Question: 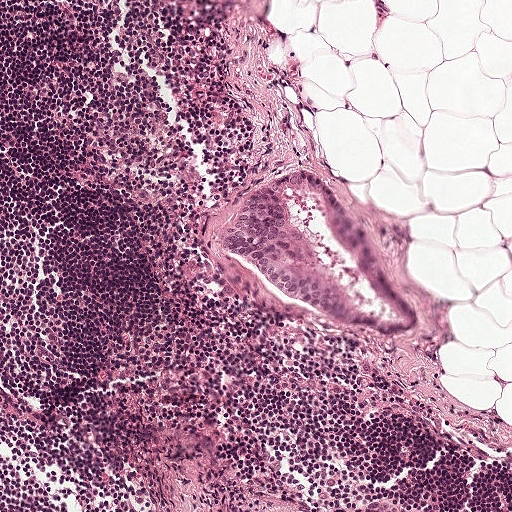
H&E-stained section of a sentinel lymph node (breast cancer), from a whole-slide image, viewed at about 10×: the field is about 0.5 mm across.
About how much of this crop is taken up by metastatic carcinoma?

Choices:
 (A) about 5% or less
 (B) none: no tumour is outlined
 (C) about 25% to 45%
 (D) about 50% or more
 (E) about 10% to 20%

Answer: (A) about 5% or less
About 5% of the field is tumour.
Tumour region outline (a closed clockwise path, crop pixels): (300, 169), (306, 172), (306, 188), (297, 192), (288, 204), (292, 220), (303, 234), (306, 259), (315, 275), (324, 282), (325, 305), (310, 311), (292, 306), (278, 286), (220, 247), (217, 233), (225, 220), (249, 192).